Question: 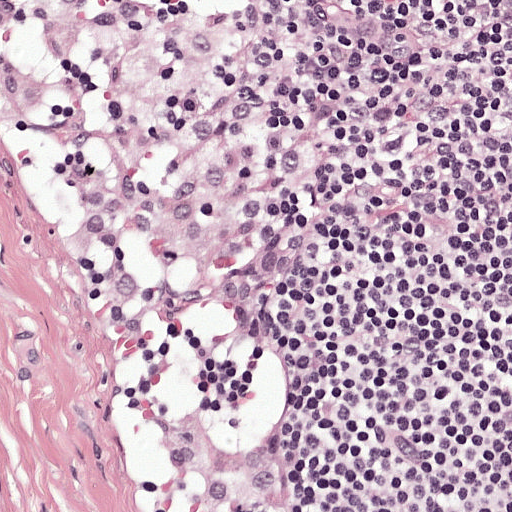
About what magnification does this crop show?

Choices:
 (A) about 2.5×
 (B) about 20×
 (C) about 5×
 (D) about 40×
 (E) about 10×

Answer: (B) about 20×
This is a crop of a whole-slide image: an H&E-stained breast-cancer sentinel lymph node section at roughly 20× magnification (the crop spans about 0.25 mm).